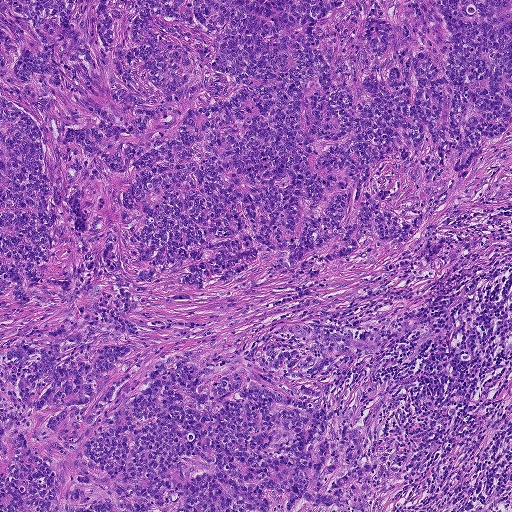
Lymph node section stained with H&E, from a whole-slide image of a breast-cancer sentinel node. Magnification about 5×, about 0.93 mm across the frame.
One metastatic tumour region; its boundary, reduced to 21 corners and listed clockwise: (0, 0), (511, 0), (511, 195), (439, 223), (420, 243), (365, 240), (326, 267), (312, 294), (267, 311), (373, 342), (406, 319), (430, 322), (416, 357), (399, 363), (409, 334), (376, 367), (390, 403), (375, 467), (403, 477), (380, 510), (0, 511).
The annotated tumour makes up about 85% of the crop.